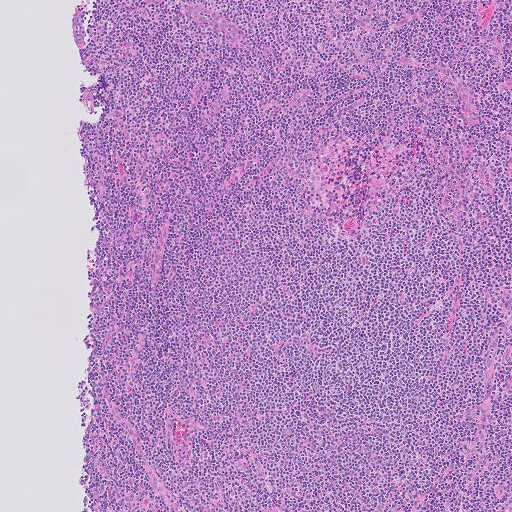
A 1.0-mm field of an H&E-stained sentinel lymph node from a breast-cancer patient (whole-slide image), shown at about 5×.